Question: 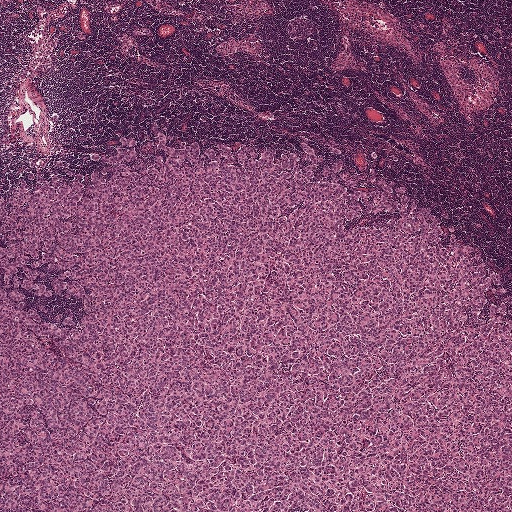
Lymph node section stained with H&E, from a whole-slide image of a breast-cancer sentinel node. Magnification about 2.5×, about 2.0 mm across the frame.
Roughly what share of this field is metastatic tumour?

Choices:
 (A) none: no tumour is outlined
 (B) about 5% or less
 (C) about 50% or more
 (D) about 25% to 45%
 (E) about 10% to 20%

Answer: (C) about 50% or more
About 65% of the field is tumour.
Tumour region outline (a closed clockwise path, crop pixels): (121, 136), (322, 141), (440, 211), (511, 292), (511, 511), (0, 511), (0, 183), (10, 190), (20, 174), (82, 167).